Question: 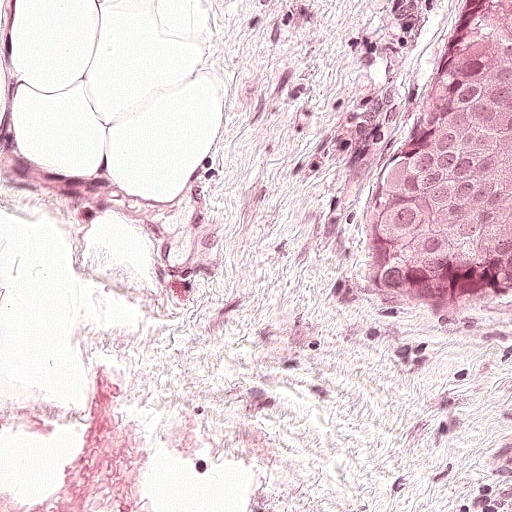
This is a crop of a whole-slide image: an H&E-stained breast-cancer sentinel lymph node section at roughly 20× magnification (the crop spans about 0.25 mm).
Estimate the proportion of this field that is metastatic tumour.

Choices:
 (A) none: no tumour is outlined
 (B) about 10% to 20%
 (C) about 50% or more
 (D) about 25% to 45%
 (E) about 5% or less

Answer: (B) about 10% to 20%
About 15% of the field is tumour.
Tumour region outline (a closed clockwise path, crop pixels): (511, 0), (511, 299), (448, 323), (374, 320), (355, 300), (358, 160), (419, 100), (450, 38), (482, 2).